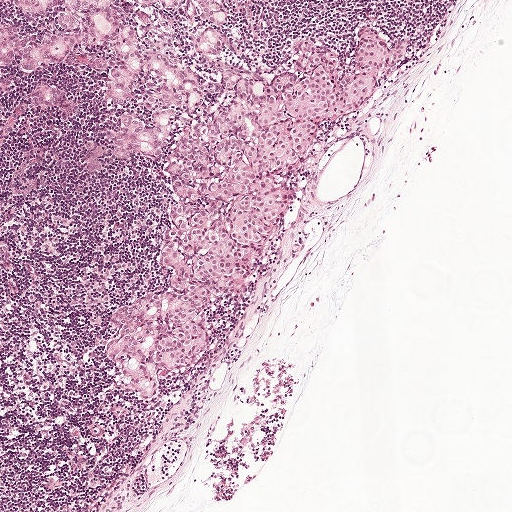
Lymph node section stained with H&E, from a whole-slide image of a breast-cancer sentinel node. Magnification about 5×, about 1 mm across the frame.
The outlined metastatic tumour's edge, as a closed clockwise path of 39 points: (3, 0), (226, 0), (219, 60), (258, 78), (290, 64), (302, 38), (326, 43), (344, 71), (360, 32), (411, 42), (363, 105), (270, 174), (282, 210), (248, 296), (207, 307), (208, 354), (158, 372), (152, 399), (120, 390), (104, 356), (111, 318), (173, 282), (160, 249), (178, 198), (162, 160), (113, 158), (100, 129), (130, 111), (144, 118), (148, 88), (108, 105), (100, 81), (115, 62), (93, 45), (36, 72), (0, 69), (0, 22), (30, 42), (58, 20).
The annotated tumour makes up about 20% of the crop.